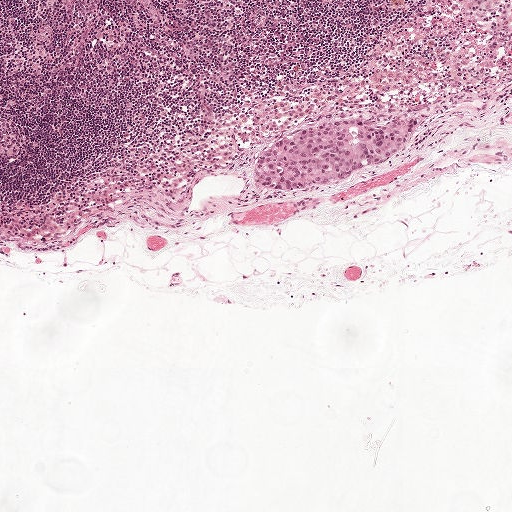
H&E-stained section of a sentinel lymph node (breast cancer), from a whole-slide image, viewed at about 5×: the field is about 1 mm across.
Tumour region outline (a closed clockwise path, crop pixels): (405, 109), (417, 113), (415, 129), (400, 157), (373, 174), (289, 189), (268, 187), (252, 175), (252, 160), (258, 146), (312, 121), (339, 113), (382, 117).
About 5% of the image area is annotated as tumour.